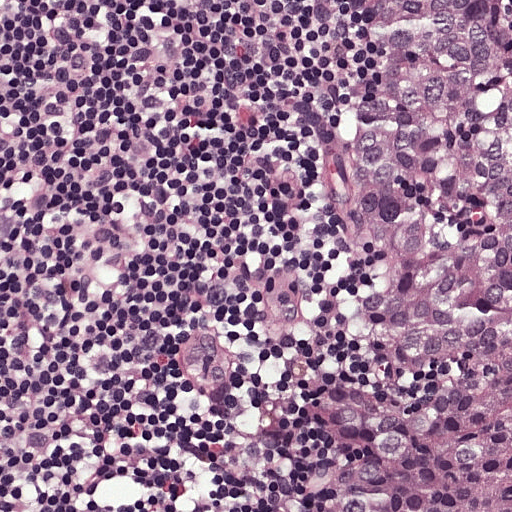
Lymph node section stained with H&E, from a whole-slide image of a breast-cancer sentinel node. Magnification about 20×, about 0.25 mm across the frame.
Question: Where is the metastatic tumour in this field?
Answer: Tumour region outline (a closed clockwise path, crop pixels): (350, 0), (493, 0), (511, 32), (511, 511), (317, 511), (325, 389), (359, 348), (352, 202), (333, 153).
Tumour covers about 35% of the frame.